Question: 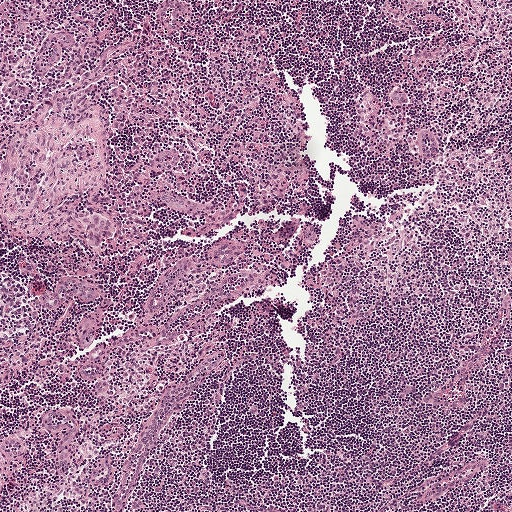
Lymph node section stained with H&E, from a whole-slide image of a breast-cancer sentinel node. Magnification about 5×, about 1 mm across the frame.
What fraction of the image area is metastatic tumour?

Choices:
 (A) about 10% to 20%
 (B) about 50% or more
 (C) about 5% or less
 (D) about 25% to 45%
 (E) none: no tumour is outlined

Answer: (C) about 5% or less
Under 5% of the field is tumour.
One metastatic tumour region; its boundary, reduced to 13 corners and listed clockwise: (78, 208), (87, 208), (97, 211), (117, 222), (116, 237), (112, 240), (106, 241), (94, 250), (89, 250), (84, 241), (82, 228), (72, 222), (72, 213).